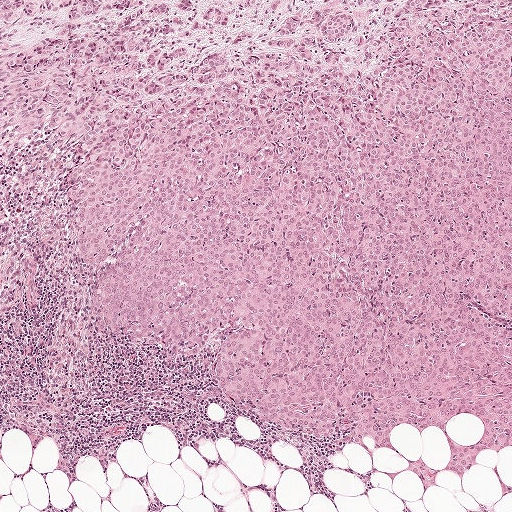
H&E-stained section of a sentinel lymph node (breast cancer), from a whole-slide image, viewed at about 5×: the field is about 1 mm across.
Question: Trace the edge of each tumour region in this crop, as (x, y) pixel points.
Answer: Boundaries of two metastatic tumour regions, simplified and listed clockwise, largest first: region 1: (0, 0), (511, 0), (511, 446), (459, 474), (443, 469), (448, 436), (472, 445), (479, 416), (400, 422), (393, 447), (436, 472), (424, 490), (410, 471), (378, 470), (407, 461), (389, 448), (238, 410), (214, 380), (233, 326), (174, 361), (96, 328), (67, 191), (75, 155), (0, 138); region 2: (495, 461), (496, 464), (497, 472), (499, 475), (503, 480), (511, 484), (511, 493), (501, 496), (501, 486), (492, 474), (494, 465).
About 70% of this field is tumour.